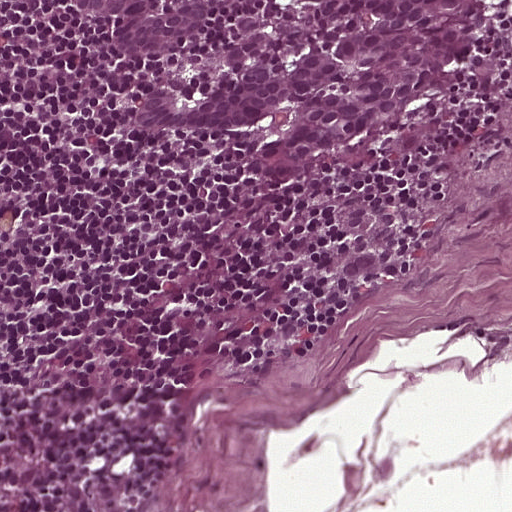
A 0.25-mm field of an H&E-stained sentinel lymph node from a breast-cancer patient (whole-slide image), shown at about 20×.
Tumour region outline (a closed clockwise path, crop pixels): (57, 0), (511, 0), (511, 54), (422, 154), (382, 176), (397, 218), (394, 262), (373, 285), (340, 278), (347, 244), (328, 176), (274, 198), (215, 162), (112, 160), (108, 98).
The annotated tumour makes up about 25% of the crop.